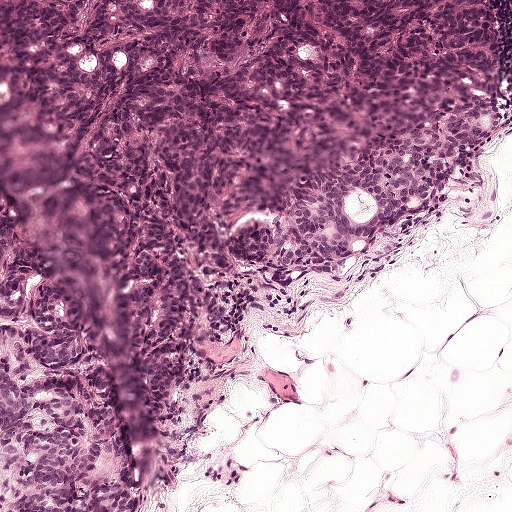
This is a crop of a whole-slide image: an H&E-stained breast-cancer sentinel lymph node section at roughly 10× magnification (the crop spans about 0.5 mm).
Two metastatic tumour regions, each outlined as a closed clockwise path in crop pixels (x, y), largest first: region 1: (0, 0), (487, 0), (502, 74), (432, 56), (284, 110), (203, 177), (200, 206), (217, 227), (273, 218), (341, 188), (489, 102), (502, 117), (478, 132), (424, 205), (220, 329), (164, 332), (118, 284), (3, 88); region 2: (0, 225), (20, 267), (90, 368), (124, 465), (122, 511), (0, 511).
About 45% of the image area is annotated as tumour.